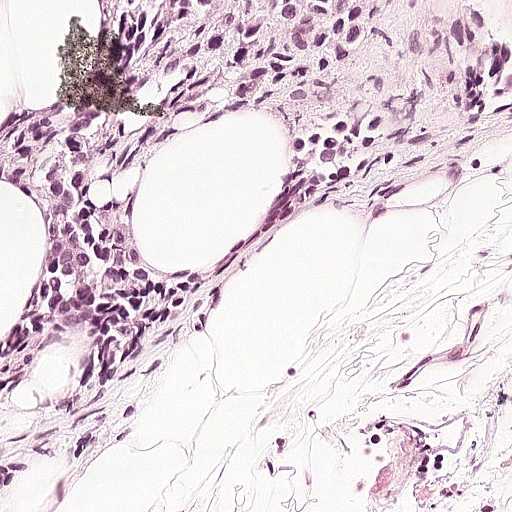
H&E-stained section of a sentinel lymph node (breast cancer), from a whole-slide image, viewed at about 20×: the field is about 0.25 mm across.
This field holds annotated metastatic tumour.
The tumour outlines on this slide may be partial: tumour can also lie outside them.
The outlined metastatic tumour's edge, as a closed clockwise path of 21 points: (93, 0), (507, 0), (511, 138), (475, 157), (325, 205), (249, 112), (158, 140), (130, 242), (190, 300), (114, 360), (53, 357), (1, 436), (0, 354), (41, 286), (49, 234), (34, 199), (0, 185), (0, 133), (22, 103), (50, 104), (85, 78).
The annotated tumour makes up about 35% of the crop.